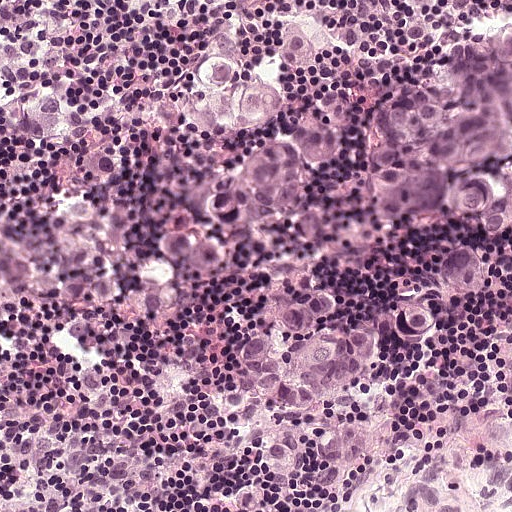
A 0.25-mm field of an H&E-stained sentinel lymph node from a breast-cancer patient (whole-slide image), shown at about 20×.
Boundaries of four metastatic tumour regions, simplified and listed clockwise, largest first: region 1: (324, 293), (347, 299), (351, 304), (338, 316), (336, 326), (347, 330), (365, 324), (376, 330), (383, 355), (382, 365), (364, 380), (334, 402), (301, 415), (268, 402), (258, 378), (242, 368), (248, 342), (260, 328), (282, 316), (290, 304); region 2: (308, 120), (326, 124), (342, 140), (342, 154), (328, 161), (308, 181), (292, 218), (273, 226), (221, 225), (206, 216), (208, 193), (251, 152), (295, 137); region 3: (207, 58), (235, 60), (270, 85), (277, 98), (279, 110), (268, 116), (262, 132), (224, 133), (204, 128), (198, 123), (190, 104), (194, 88), (204, 80), (198, 67); region 4: (473, 177), (482, 177), (487, 181), (492, 186), (494, 192), (502, 198), (506, 198), (511, 184), (511, 238), (504, 242), (494, 238), (481, 219), (470, 214), (467, 209), (460, 204), (458, 199), (462, 186).
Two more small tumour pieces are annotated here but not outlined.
About 10% of the image area is annotated as tumour.